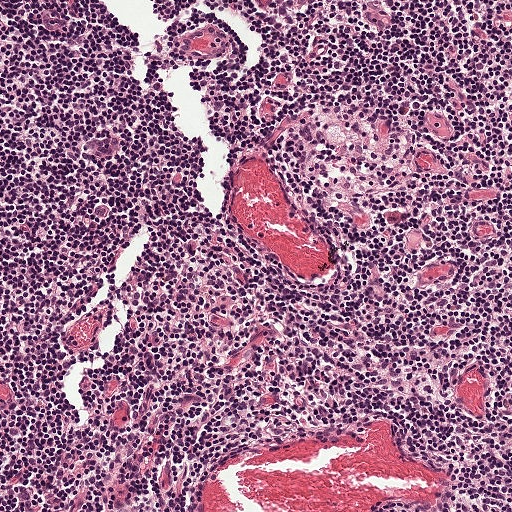
Lymph node section stained with H&E, from a whole-slide image of a breast-cancer sentinel node. Magnification about 10×, about 0.5 mm across the frame.